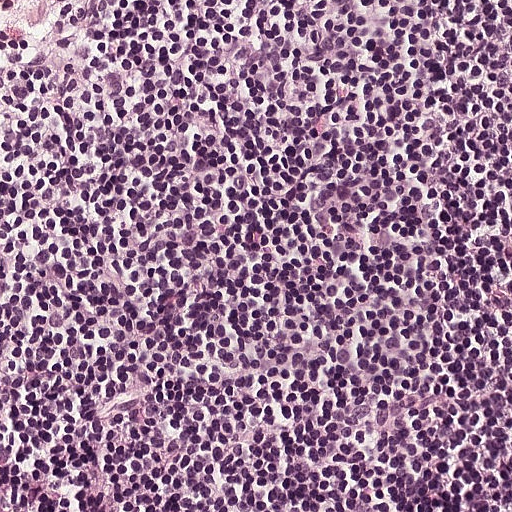
H&E-stained section of a sentinel lymph node (breast cancer), from a whole-slide image, viewed at about 20×: the field is about 0.25 mm across.